A 2.0-mm field of an H&E-stained sentinel lymph node from a breast-cancer patient (whole-slide image), shown at about 2.5×.
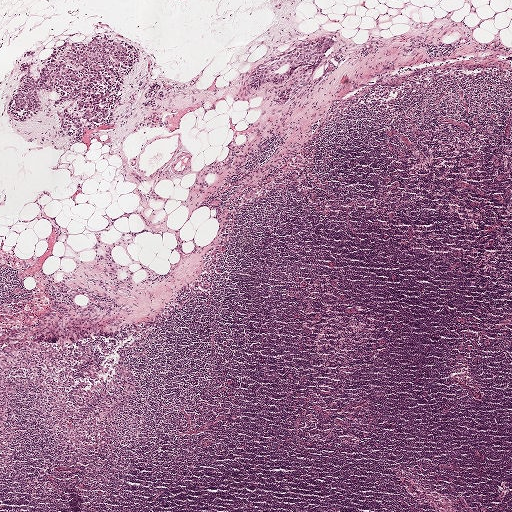
Two metastatic tumour regions, each outlined as a closed clockwise path in crop pixels (x, y), largest first: region 1: (103, 34), (133, 44), (138, 62), (123, 79), (112, 116), (65, 130), (58, 116), (71, 103), (52, 106), (59, 96), (40, 89), (44, 104), (39, 112), (24, 121), (9, 112), (22, 72), (18, 66), (28, 59), (20, 51), (34, 48), (30, 68), (38, 77), (50, 51), (66, 42); region 2: (328, 37), (336, 38), (337, 42), (322, 55), (312, 79), (290, 101), (275, 104), (272, 99), (306, 70), (306, 65), (296, 67), (285, 82), (277, 87), (264, 87), (256, 92), (247, 88), (248, 77), (258, 66), (272, 61), (311, 41).
About 5% of this field is tumour.